Question: 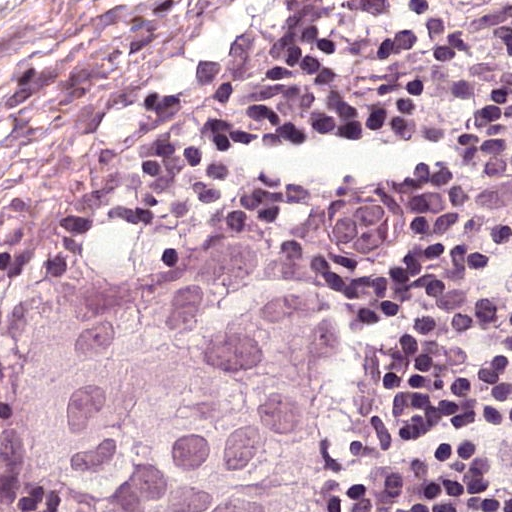
Which magnification is this H&E lymph node field most likely shown at?

Choices:
 (A) about 10×
 (B) about 40×
 (C) about 20×
 (D) about 2.5×
 (E) about 5×

Answer: (B) about 40×
This is a crop of a whole-slide image: an H&E-stained breast-cancer sentinel lymph node section at roughly 40× magnification (the crop spans about 0.12 mm).
One metastatic tumour region; its boundary, reduced to 13 corners and listed clockwise: (221, 228), (275, 245), (333, 299), (330, 355), (298, 457), (300, 511), (67, 511), (19, 484), (0, 470), (0, 445), (27, 328), (63, 299), (188, 253).
The annotated tumour makes up about 30% of the crop.